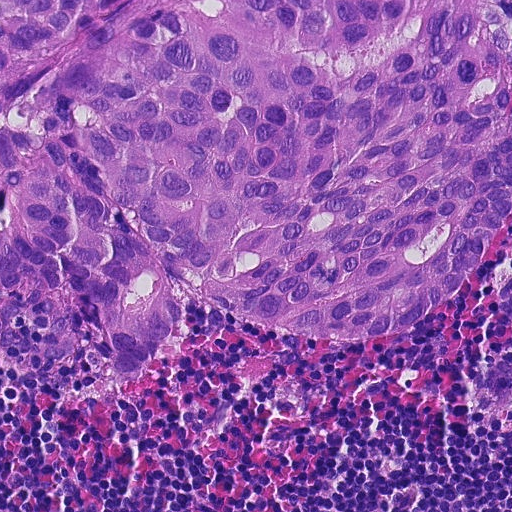
H&E-stained section of a sentinel lymph node (breast cancer), from a whole-slide image, viewed at about 20×: the field is about 0.23 mm across.
The outlined metastatic tumour's edge, as a closed clockwise path of 16 points: (0, 0), (483, 0), (472, 34), (511, 59), (511, 207), (470, 280), (400, 335), (356, 343), (265, 333), (178, 288), (174, 332), (122, 379), (107, 366), (98, 315), (11, 286), (0, 291).
The annotated tumour makes up about 60% of the crop.